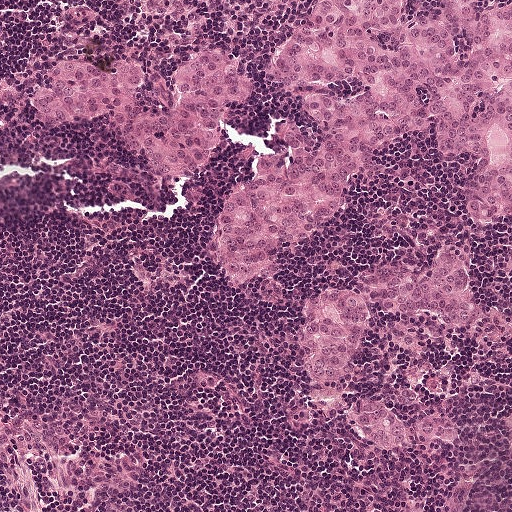
This is a crop of a whole-slide image: an H&E-stained breast-cancer sentinel lymph node section at roughly 10× magnification (the crop spans about 0.5 mm).
Five metastatic tumour regions, each outlined as a closed clockwise path in crop pixels (x, y), largest first: region 1: (405, 0), (416, 13), (420, 0), (511, 0), (511, 219), (468, 216), (471, 161), (443, 157), (425, 128), (378, 150), (373, 177), (291, 240), (273, 306), (261, 308), (217, 277), (201, 233), (276, 124), (305, 148), (306, 118), (270, 66), (308, 1); region 2: (224, 48), (246, 66), (248, 95), (242, 104), (224, 102), (207, 166), (168, 178), (150, 172), (107, 120), (71, 126), (46, 119), (30, 102), (62, 56), (110, 65), (118, 56), (141, 73), (142, 86), (130, 98), (148, 110), (170, 104), (184, 56); region 3: (436, 249), (455, 253), (472, 314), (416, 348), (400, 351), (385, 333), (381, 311), (364, 309), (362, 351), (353, 375), (324, 386), (311, 383), (304, 370), (304, 353), (295, 341), (296, 322), (307, 294), (344, 286), (368, 266), (416, 270), (427, 264); region 4: (360, 397), (366, 398), (382, 405), (394, 414), (404, 425), (407, 438), (406, 445), (396, 451), (388, 451), (375, 450), (360, 440), (342, 414), (344, 404), (350, 399), (361, 398); region 5: (511, 407), (511, 465), (508, 458), (507, 450), (506, 446), (505, 444), (504, 438), (504, 420), (507, 409).
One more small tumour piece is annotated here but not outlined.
About 30% of the image area is annotated as tumour.